Question: 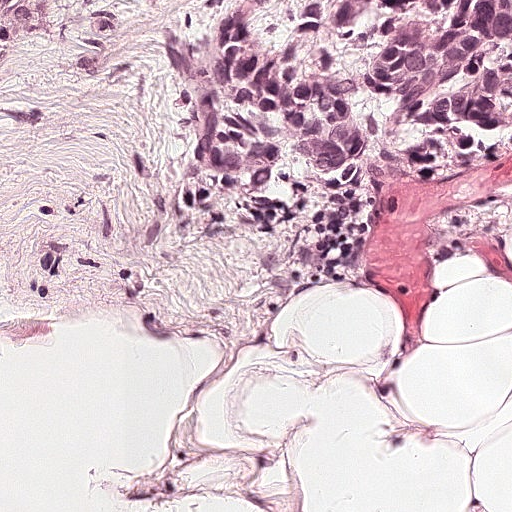
This is a crop of a whole-slide image: an H&E-stained breast-cancer sentinel lymph node section at roughly 20× magnification (the crop spans about 0.25 mm).
About how much of this crop is taken up by metastatic carcinoma?

Choices:
 (A) about 25% to 45%
 (B) about 50% or more
 (C) about 10% to 20%
 (D) about 5% or less
 (E) none: no tumour is outlined

Answer: (C) about 10% to 20%
About 20% of the field is tumour.
Boundaries of two metastatic tumour regions, simplified and listed clockwise, largest first: region 1: (511, 0), (511, 115), (391, 124), (332, 184), (229, 185), (187, 160), (171, 81), (200, 20), (232, 2); region 2: (0, 0), (53, 0), (48, 7), (40, 24), (30, 34), (12, 46), (0, 50).